Image:
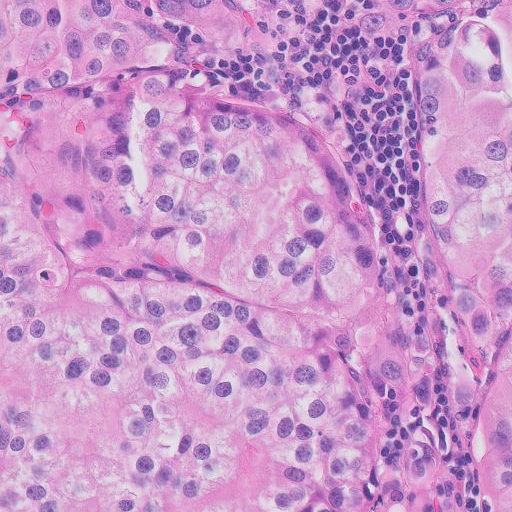
A 0.26-mm field of an H&E-stained sentinel lymph node from a breast-cancer patient (whole-slide image), shown at about 20×.
Question:
Which parts of this field are metastatic tumour? Answer with the outline of each region, in pixels.
Answer:
Outlines of two tumour regions, largest first (closed clockwise paths, crop pixels): region 1: (0, 0), (301, 0), (304, 108), (350, 208), (393, 440), (418, 511), (0, 511); region 2: (333, 0), (511, 0), (511, 511), (491, 511), (418, 314), (390, 81).
About 90% of this field is tumour.